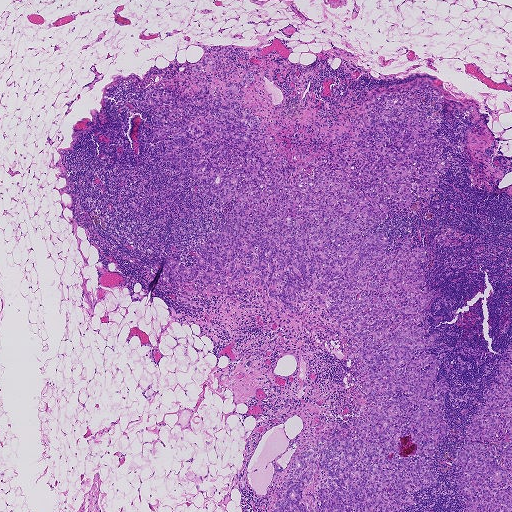
H&E-stained section of a sentinel lymph node (breast cancer), from a whole-slide image, viewed at about 2.5×: the field is about 1.9 mm across.
Boundaries of two metastatic tumour regions, simplified and listed clockwise, largest first: region 1: (251, 70), (241, 104), (288, 160), (382, 93), (414, 97), (451, 145), (440, 199), (391, 210), (371, 232), (387, 235), (386, 253), (401, 238), (426, 250), (426, 294), (441, 289), (425, 320), (448, 389), (437, 481), (406, 511), (271, 511), (296, 455), (353, 428), (358, 347), (314, 295), (297, 317), (254, 284), (209, 299), (172, 287), (166, 256), (192, 267), (236, 197), (177, 184), (153, 116), (127, 98), (208, 86), (223, 101); region 2: (511, 342), (511, 511), (464, 511), (465, 501), (456, 490), (463, 466), (456, 453), (464, 438), (465, 427), (485, 402), (482, 392), (494, 382), (497, 360), (501, 358), (510, 362), (505, 355), (506, 346).
Tumour covers about 30% of the frame.